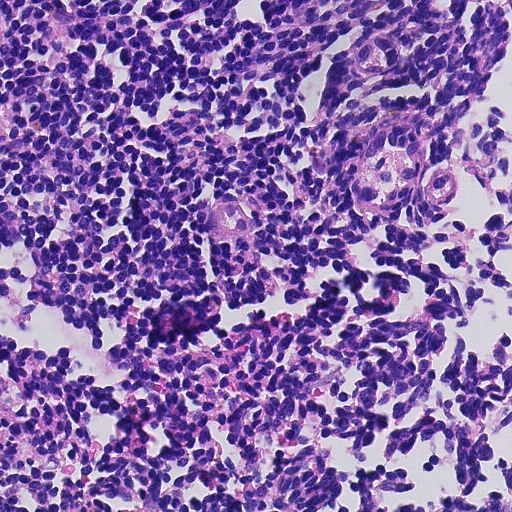
H&E-stained section of a sentinel lymph node (breast cancer), from a whole-slide image, viewed at about 20×: the field is about 0.23 mm across.
Question: Does this lymph node field contain metastatic tumour?
Answer: No, this field holds no outlined metastasis.